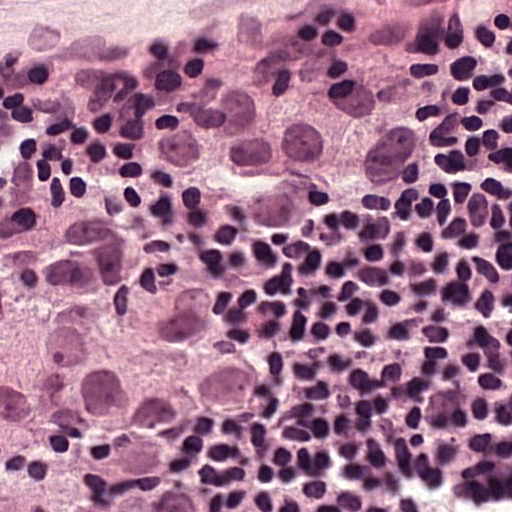
H&E-stained section of a sentinel lymph node (breast cancer), from a whole-slide image, viewed at about 40×: the field is about 0.12 mm across.
This field holds annotated metastatic tumour.
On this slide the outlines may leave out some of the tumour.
Outlines of two tumour regions, largest first (closed clockwise paths, crop pixels): region 1: (34, 151), (60, 186), (173, 226), (237, 326), (272, 359), (274, 390), (250, 426), (182, 431), (173, 467), (249, 511), (0, 511), (0, 159); region 2: (351, 58), (388, 74), (437, 119), (430, 192), (369, 201), (258, 235), (141, 160), (154, 113), (232, 79), (292, 81).
The annotated tumour makes up about 40% of the crop.